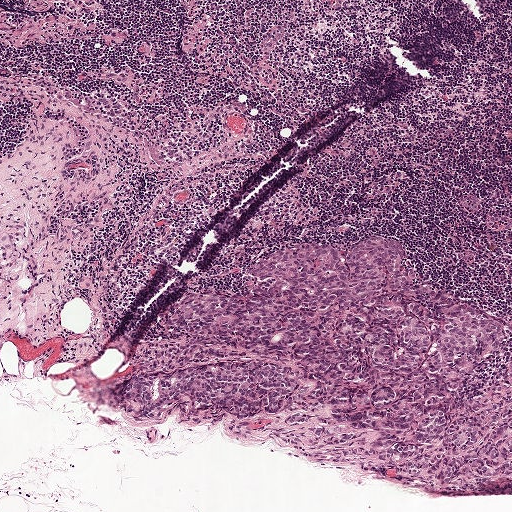
A 1-mm field of an H&E-stained sentinel lymph node from a breast-cancer patient (whole-slide image), shown at about 5×.
One metastatic tumour region; its boundary, reduced to 23 corners and listed clockwise: (301, 240), (344, 258), (396, 240), (401, 273), (511, 326), (458, 395), (476, 398), (511, 360), (511, 477), (411, 476), (367, 453), (377, 430), (334, 421), (326, 404), (298, 423), (187, 419), (181, 394), (132, 412), (134, 380), (272, 356), (170, 312), (244, 293), (255, 263).
About 20% of the image area is annotated as tumour.